Question: 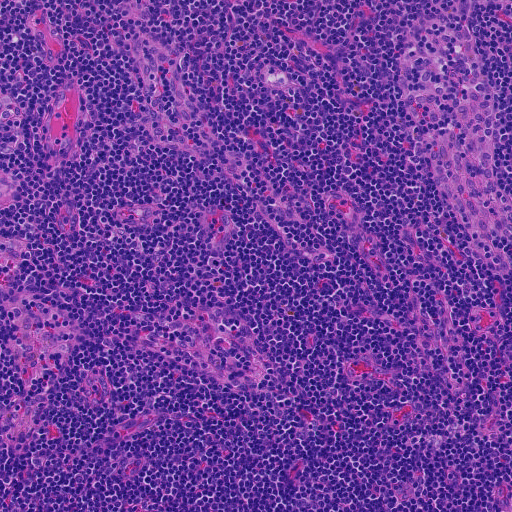
At roughly what magnification is this field shown?

Choices:
 (A) about 5×
 (B) about 2.5×
 (C) about 10×
 (D) about 40×
 (E) about 20×

Answer: (C) about 10×
H&E-stained section of a sentinel lymph node (breast cancer), from a whole-slide image, viewed at about 10×: the field is about 0.46 mm across.